Image:
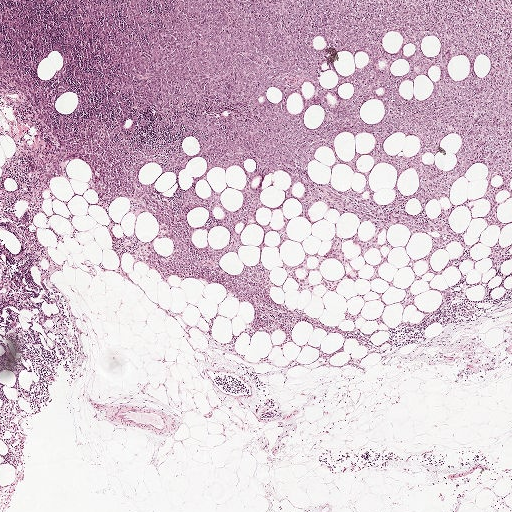
This is a crop of a whole-slide image: an H&E-stained breast-cancer sentinel lymph node section at roughly 2.5× magnification (the crop spans about 2.0 mm).
Question:
Which parts of this field are metastatic tumour? Answer with the outline of each region, in pixels.
Answer:
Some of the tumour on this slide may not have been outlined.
Tumour region outline (a closed clockwise path, crop pixels): (0, 0), (511, 0), (511, 223), (500, 233), (481, 219), (484, 164), (424, 209), (456, 207), (469, 301), (504, 295), (487, 258), (511, 245), (511, 294), (379, 356), (301, 321), (246, 335), (220, 284), (136, 260), (157, 222), (86, 189), (84, 162), (14, 180), (44, 143), (0, 89).
The outline encloses 70 non-tumour holes totalling about 25% of the region's area.
About 40% of the image area is annotated as tumour.